Question: 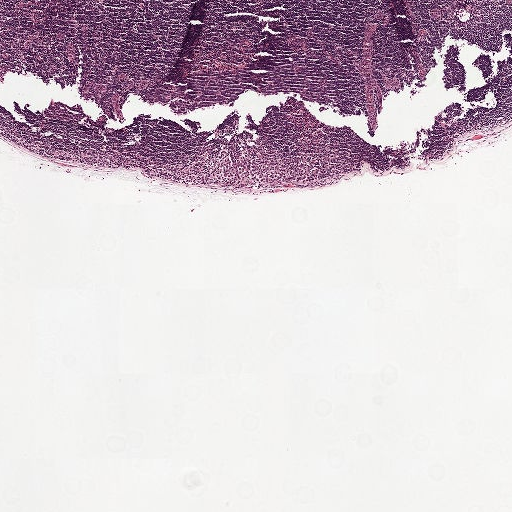
A 2.0-mm field of an H&E-stained sentinel lymph node from a breast-cancer patient (whole-slide image), shown at about 2.5×.
Estimate the proportion of this field that is metastatic tumour.

Choices:
 (A) about 25% to 45%
 (B) about 50% or more
 (C) about 10% to 20%
 (D) about 5% or less
 (E) none: no tumour is outlined

Answer: (D) about 5% or less
Under 5% of the field is tumour.
The outlined metastatic tumour's edge, as a closed clockwise path of 12 points: (230, 147), (244, 155), (267, 151), (287, 158), (301, 179), (300, 185), (285, 190), (202, 187), (173, 180), (162, 171), (162, 164), (205, 149).